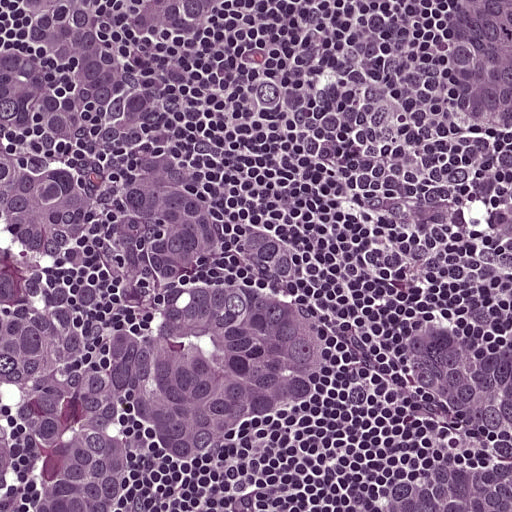
H&E-stained section of a sentinel lymph node (breast cancer), from a whole-slide image, viewed at about 20×: the field is about 0.25 mm across.
Question: Which parts of this field are metastatic tumour? Answer with the outline of each region, in pixels.
Answer: Outlines of three tumour regions, largest first (closed clockwise paths, crop pixels): region 1: (0, 0), (263, 0), (190, 48), (189, 156), (330, 256), (322, 400), (135, 511), (0, 511); region 2: (426, 301), (511, 320), (511, 511), (332, 511), (458, 449), (391, 362); region 3: (405, 0), (511, 0), (511, 149), (456, 144).
About 60% of the image area is annotated as tumour.